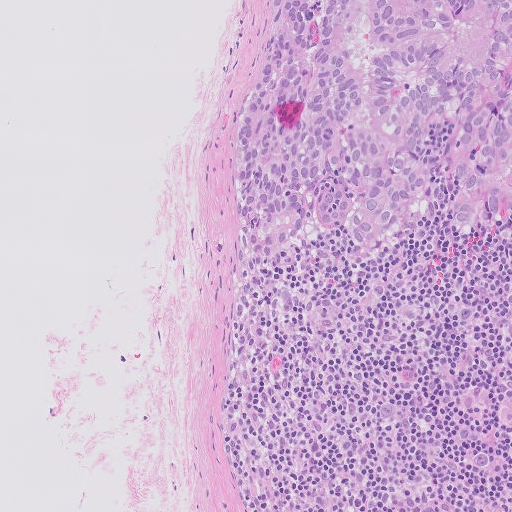
Lymph node section stained with H&E, from a whole-slide image of a breast-cancer sentinel node. Magnification about 10×, about 0.51 mm across the frame.
Tumour region outline (a closed clockwise path, crop pixels): (273, 0), (511, 0), (511, 215), (498, 230), (458, 236), (444, 222), (424, 222), (370, 252), (352, 243), (359, 203), (333, 174), (282, 252), (246, 264), (233, 224), (237, 122).
Tumour covers about 25% of the frame.